A 0.12-mm field of an H&E-stained sentinel lymph node from a breast-cancer patient (whole-slide image), shown at about 40×.
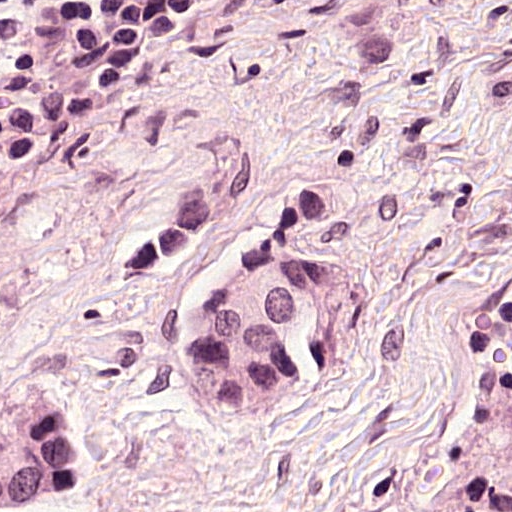
Boundaries of two metastatic tumour regions, simplified and listed clockwise, largest first: region 1: (249, 250), (281, 271), (293, 271), (308, 289), (306, 344), (315, 352), (315, 383), (289, 412), (273, 417), (251, 417), (202, 393), (185, 354), (183, 322), (196, 295), (234, 271); region 2: (55, 395), (57, 399), (83, 406), (95, 454), (91, 477), (59, 497), (43, 497), (2, 509), (0, 414), (38, 404), (41, 399).
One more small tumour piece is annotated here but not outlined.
About 10% of the image area is annotated as tumour.